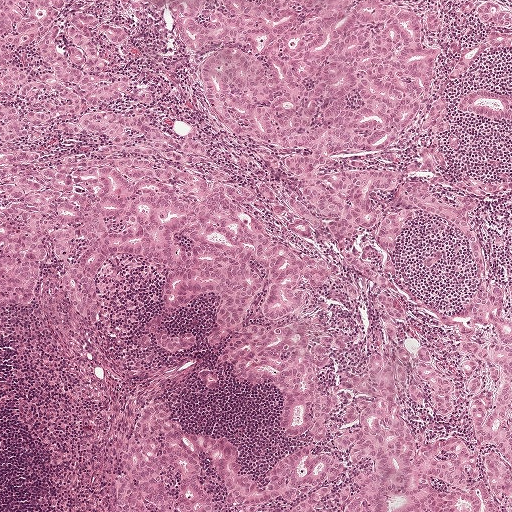
Lymph node section stained with H&E, from a whole-slide image of a breast-cancer sentinel node. Magnification about 5×, about 1 mm across the frame.
Metastatic tumour is annotated in this field.
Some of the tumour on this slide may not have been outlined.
Tumour region outline (a closed clockwise path, crop pixels): (73, 154), (197, 174), (223, 169), (234, 182), (251, 185), (257, 200), (249, 214), (271, 238), (323, 259), (324, 286), (314, 289), (300, 277), (304, 296), (294, 311), (264, 318), (259, 310), (268, 300), (269, 273), (253, 261), (252, 266), (264, 286), (239, 324), (219, 329), (218, 294), (209, 290), (185, 306), (165, 306), (160, 290), (165, 274), (158, 263), (114, 256), (99, 270), (96, 323), (82, 321), (63, 287), (64, 262), (50, 236), (57, 229), (60, 190), (37, 170).
About 10% of the image area is annotated as tumour.